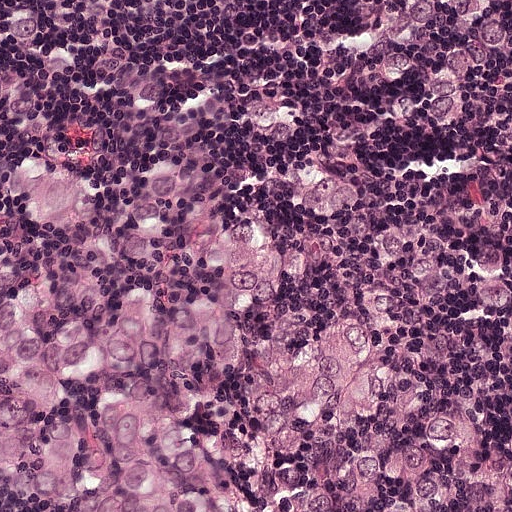
This is a crop of a whole-slide image: an H&E-stained breast-cancer sentinel lymph node section at roughly 20× magnification (the crop spans about 0.25 mm).
This field holds annotated metastatic tumour.
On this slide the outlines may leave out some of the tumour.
Tumour region outline (a closed clockwise path, crop pixels): (0, 0), (32, 0), (152, 90), (296, 157), (510, 212), (511, 511), (41, 511), (0, 501).
About 75% of the image area is annotated as tumour.